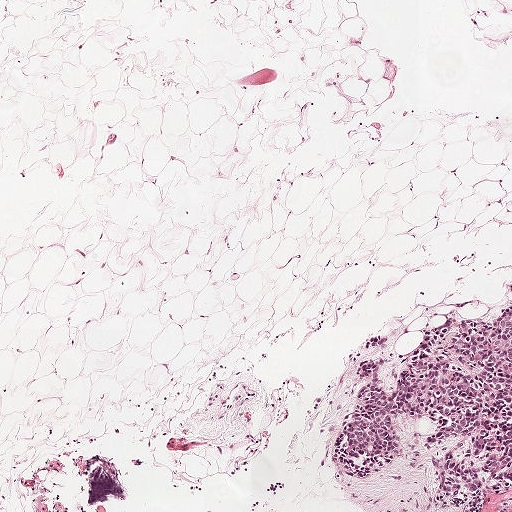
This is a crop of a whole-slide image: an H&E-stained breast-cancer sentinel lymph node section at roughly 5× magnification (the crop spans about 1 mm).
Metastatic tumour outline, simplified to 24 points and listed clockwise in crop pixels (x, y): (511, 304), (511, 478), (488, 480), (473, 494), (437, 488), (435, 462), (460, 441), (423, 447), (435, 427), (398, 412), (407, 443), (396, 458), (367, 477), (335, 460), (362, 378), (354, 367), (374, 354), (358, 339), (385, 332), (378, 371), (394, 388), (419, 335), (459, 316), (496, 319).
About 10% of this field is tumour.